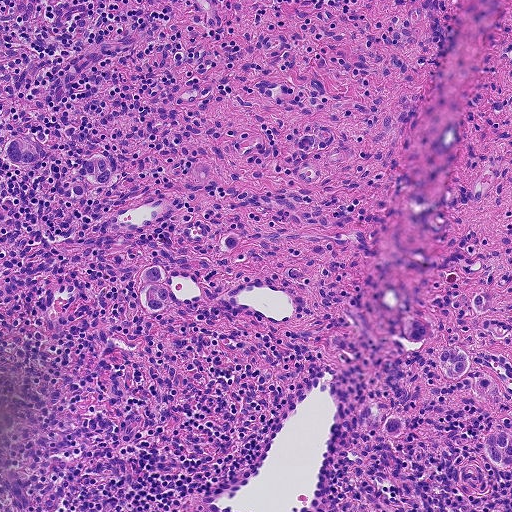
A 0.46-mm field of an H&E-stained sentinel lymph node from a breast-cancer patient (whole-slide image), shown at about 10×.
Boundaries of three metastatic tumour regions, simplified and listed clockwise, largest first: region 1: (445, 349), (458, 349), (469, 356), (470, 369), (484, 373), (494, 382), (498, 394), (485, 398), (473, 391), (468, 378), (454, 383), (442, 377), (436, 365), (438, 360); region 2: (154, 266), (165, 274), (165, 284), (172, 294), (170, 306), (160, 314), (148, 310), (139, 300), (142, 287), (138, 282), (142, 270); region 3: (502, 432), (511, 439), (511, 469), (510, 471), (497, 470), (489, 458), (484, 445), (489, 434).
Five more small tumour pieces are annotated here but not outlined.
Under 5% of this field is tumour.